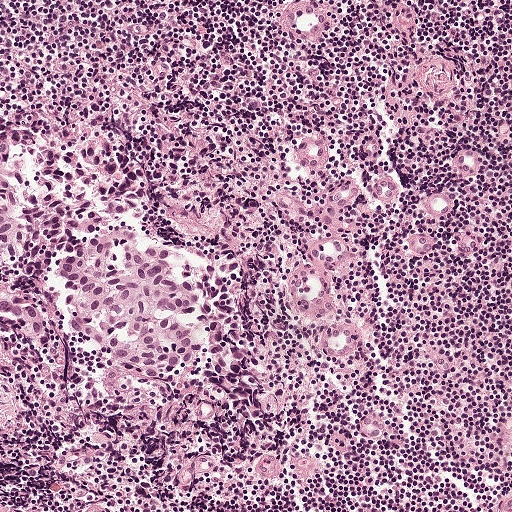
This is a crop of a whole-slide image: an H&E-stained breast-cancer sentinel lymph node section at roughly 10× magnification (the crop spans about 0.5 mm).
Two metastatic tumour regions, each outlined as a closed clockwise path in crop pixels (x, y), largest first: region 1: (0, 113), (59, 123), (132, 166), (142, 188), (133, 218), (234, 278), (246, 300), (246, 352), (238, 366), (220, 373), (208, 337), (198, 358), (175, 375), (120, 368), (77, 328), (65, 304), (65, 272), (40, 283), (1, 261); region 2: (0, 294), (23, 294), (41, 303), (47, 313), (43, 336), (36, 342), (24, 340), (1, 326).
About 15% of the image area is annotated as tumour.